Image:
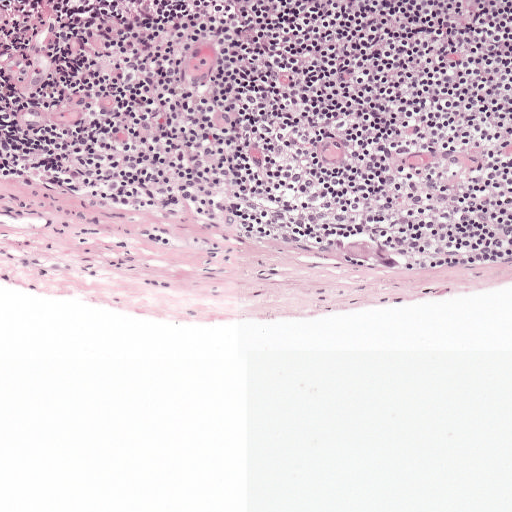
Lymph node section stained with H&E, from a whole-slide image of a breast-cancer sentinel node. Magnification about 10×, about 0.5 mm across the frame.
Question:
Outline the metastatic carcinoma in this image, as closed paths of (x, y) pixel coordinates.
Answer:
Tumour region outline (a closed clockwise path, crop pixels): (335, 237), (342, 239), (344, 246), (353, 242), (366, 241), (378, 243), (390, 250), (398, 260), (397, 268), (381, 266), (346, 255), (333, 248).
Under 5% of the image area is annotated as tumour.